A 0.25-mm field of an H&E-stained sentinel lymph node from a breast-cancer patient (whole-slide image), shown at about 20×.
Image:
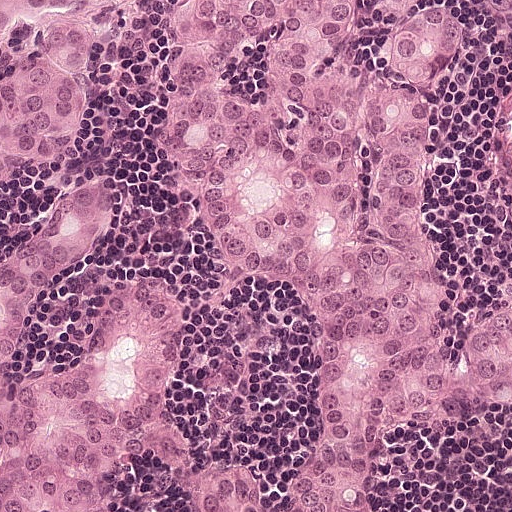
Question:
Is there metastatic carcinoma in this field?
Answer:
Yes.
Three metastatic tumour regions, each outlined as a closed clockwise path in crop pixels (x, y), largest first: region 1: (442, 0), (450, 11), (458, 45), (433, 100), (421, 247), (452, 362), (511, 304), (511, 412), (384, 434), (367, 511), (186, 511), (220, 460), (252, 477), (264, 500), (292, 485), (328, 382), (298, 302), (266, 284), (218, 282), (198, 218), (150, 155), (162, 100), (156, 26), (168, 3); region 2: (118, 170), (137, 192), (137, 224), (32, 304), (18, 366), (35, 369), (60, 355), (109, 286), (154, 275), (177, 295), (192, 324), (192, 352), (160, 410), (204, 446), (202, 478), (181, 485), (146, 462), (131, 471), (131, 511), (0, 511), (0, 243), (54, 192); region 3: (0, 0), (116, 0), (83, 87), (83, 116), (78, 127), (44, 164), (0, 182).
Tumour covers about 65% of the frame.